H&E-stained section of a sentinel lymph node (breast cancer), from a whole-slide image, viewed at about 5×: the field is about 1 mm across.
Image:
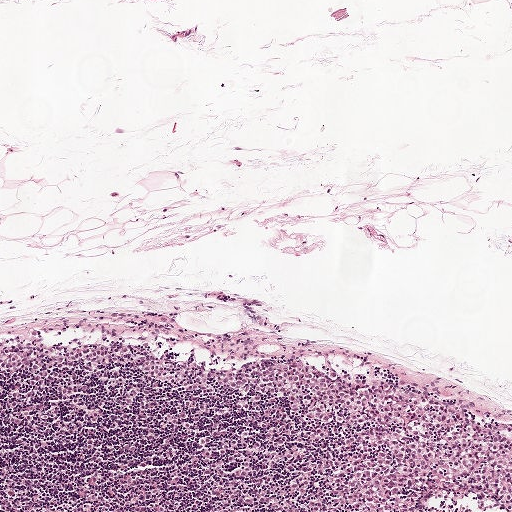
Question:
Where is the metastatic tumour in this field? Give each region's outline as (x, y) pixel points.
Answer:
Tumour region outline (a closed clockwise path, crop pixels): (61, 322), (132, 324), (228, 359), (369, 370), (465, 417), (511, 428), (511, 511), (240, 511), (198, 489), (181, 450), (193, 438), (262, 440), (242, 414), (162, 396), (0, 388), (0, 336).
About 20% of this field is tumour.